Question: 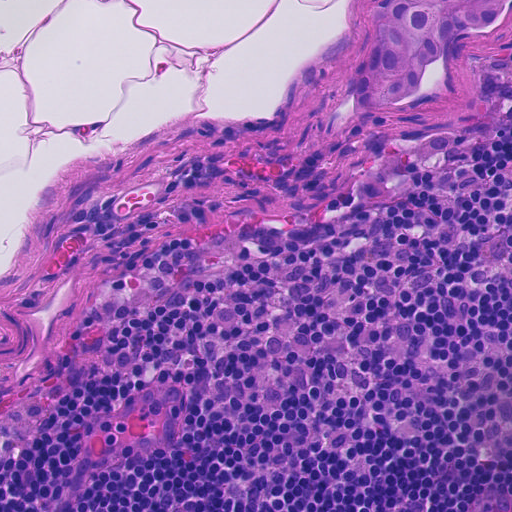
Lymph node section stained with H&E, from a whole-slide image of a breast-cancer sentinel node. Magnification about 20×, about 0.23 mm across the frame.
About how much of this crop is taken up by metastatic carcinoma?

Choices:
 (A) about 50% or more
 (B) none: no tumour is outlined
 (C) about 10% to 20%
 (D) about 5% or less
 (E) about 25% to 45%

Answer: (D) about 5% or less
About 5% of the field is tumour.
Metastatic tumour outline, simplified to 12 points and listed clockwise in crop pixels (x, y): (367, 0), (511, 0), (502, 23), (487, 33), (470, 33), (453, 45), (416, 94), (369, 111), (350, 108), (343, 97), (342, 77), (366, 26).